Question: 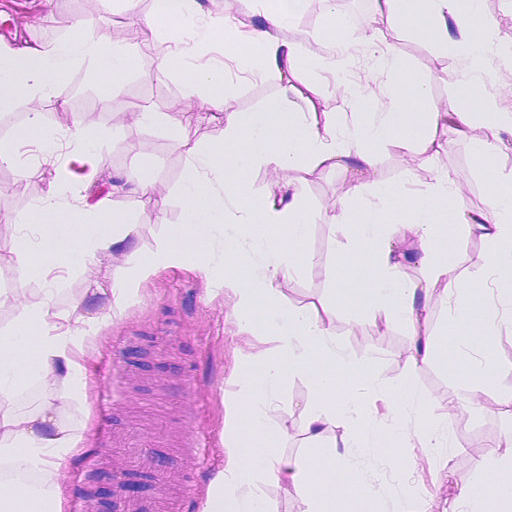
About what magnification does this crop show?

Choices:
 (A) about 20×
 (B) about 2.5×
 (C) about 5×
 (D) about 40×
 (E) about 10×

Answer: (A) about 20×
Lymph node section stained with H&E, from a whole-slide image of a breast-cancer sentinel node. Magnification about 20×, about 0.23 mm across the frame.